Question: 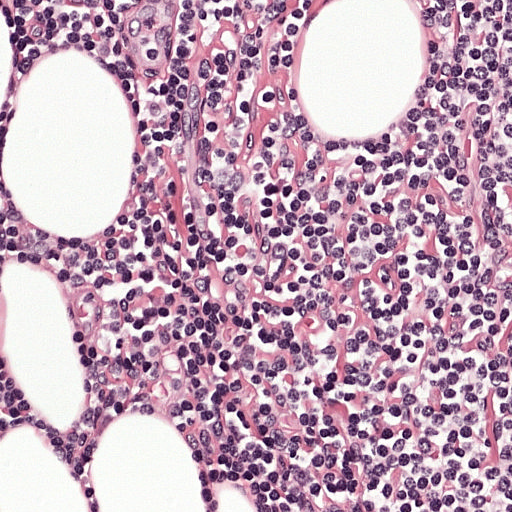
At roughly what magnification is this field shown?

Choices:
 (A) about 2.5×
 (B) about 10×
 (C) about 5×
 (D) about 20×
 (E) about 40×

Answer: (D) about 20×
H&E-stained section of a sentinel lymph node (breast cancer), from a whole-slide image, viewed at about 20×: the field is about 0.25 mm across.